Lymph node section stained with H&E, from a whole-slide image of a breast-cancer sentinel node. Magnification about 20×, about 0.23 mm across the frame.
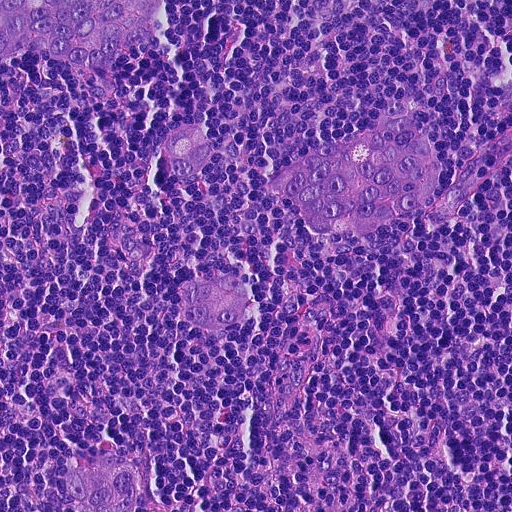
Outlines of four tumour regions, largest first (closed clockwise paths, crop pixels): region 1: (408, 91), (421, 110), (443, 172), (438, 194), (358, 235), (313, 232), (271, 178), (285, 164), (366, 132), (388, 100); region 2: (0, 0), (167, 0), (154, 40), (133, 47), (98, 72), (77, 68), (36, 51), (0, 58); region 3: (106, 452), (128, 458), (142, 474), (142, 499), (129, 511), (80, 511), (70, 502), (64, 482), (86, 462); region 4: (205, 274), (227, 276), (247, 286), (253, 308), (242, 326), (221, 326), (200, 323), (180, 312), (176, 289).
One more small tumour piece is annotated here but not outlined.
The annotated tumour makes up about 10% of the crop.